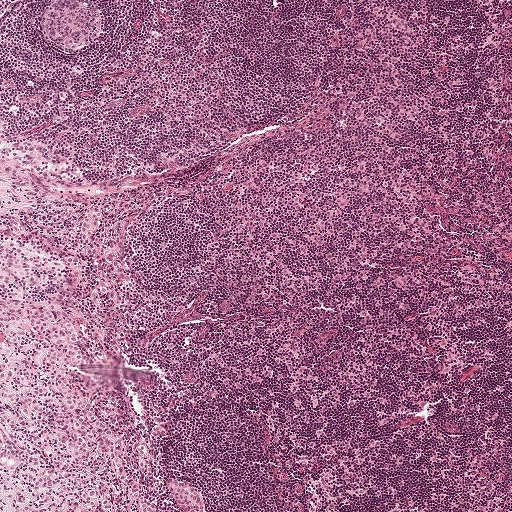
A 1-mm field of an H&E-stained sentinel lymph node from a breast-cancer patient (whole-slide image), shown at about 5×.
Question: Where is the metastatic tumour in this field?
Answer: Four metastatic tumour regions, each outlined as a closed clockwise path in crop pixels (x, y), largest first: region 1: (0, 298), (66, 308), (76, 317), (82, 363), (73, 372), (74, 384), (90, 398), (118, 396), (117, 408), (100, 406), (131, 449), (162, 422), (170, 424), (168, 437), (148, 441), (154, 460), (150, 477), (136, 470), (144, 496), (160, 511), (0, 511); region 2: (119, 245), (126, 253), (124, 274), (118, 284), (114, 303), (107, 306), (94, 305), (92, 302), (92, 288), (106, 270), (107, 251), (112, 247); region 3: (90, 206), (102, 211), (101, 254), (97, 258), (82, 257), (76, 247), (77, 238); region 4: (177, 477), (185, 479), (188, 484), (200, 491), (204, 501), (204, 511), (181, 511), (176, 505), (170, 501), (167, 487), (170, 479).
Tumour covers about 10% of the frame.